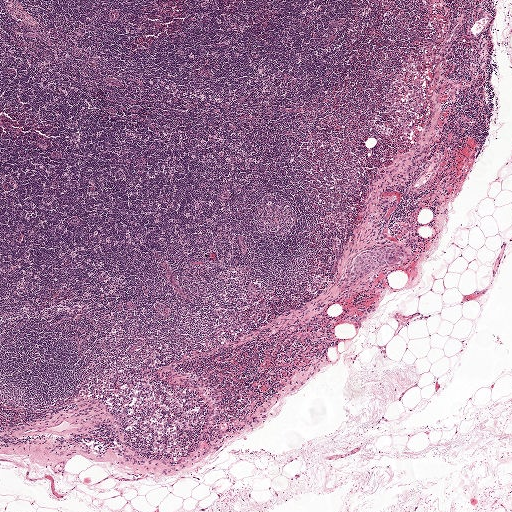
H&E-stained section of a sentinel lymph node (breast cancer), from a whole-slide image, viewed at about 2.5×: the field is about 2.0 mm across.
The outlined metastatic tumour's edge, as a closed clockwise path of 11 points: (400, 244), (404, 246), (405, 250), (400, 261), (370, 271), (356, 280), (347, 280), (348, 271), (360, 253), (379, 246), (390, 247).
Under 5% of this field is tumour.